A 0.93-mm field of an H&E-stained sentinel lymph node from a breast-cancer patient (whole-slide image), shown at about 5×.
Question: 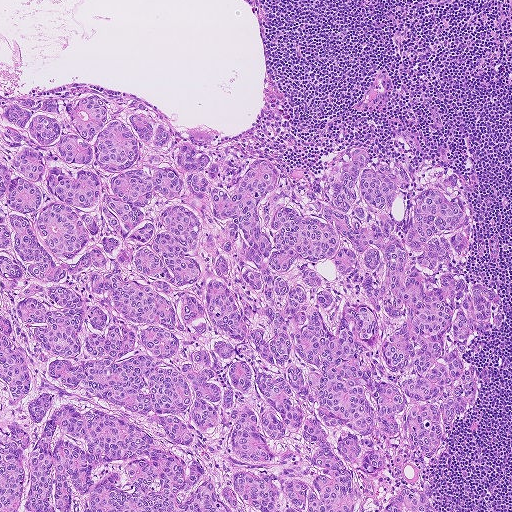
What fraction of the image area is metastatic tumour?

Choices:
 (A) about 25% to 45%
 (B) none: no tumour is outlined
 (C) about 50% or more
 (D) about 5% or less
 (E) about 10% to 20%

Answer: (C) about 50% or more
About 65% of the field is tumour.
Tumour region outline (a closed clockwise path, crop pixels): (0, 95), (143, 101), (218, 151), (232, 193), (267, 160), (281, 176), (259, 208), (272, 243), (264, 208), (294, 168), (325, 188), (332, 159), (361, 147), (377, 169), (446, 166), (474, 221), (447, 271), (504, 312), (460, 357), (479, 402), (425, 472), (434, 510), (0, 511).